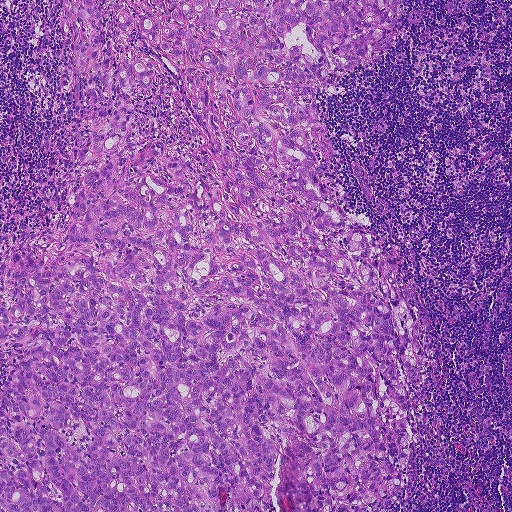
Lymph node section stained with H&E, from a whole-slide image of a breast-cancer sentinel node. Magnification about 5×, about 0.93 mm across the frame.
Metastatic tumour outline, simplified to 15 points and listed clockwise in crop pixels (x, y): (0, 0), (403, 0), (382, 49), (337, 83), (341, 94), (323, 88), (316, 102), (334, 154), (323, 178), (376, 238), (425, 331), (407, 397), (410, 452), (387, 510), (0, 511).
The annotated tumour makes up about 75% of the crop.